Question: 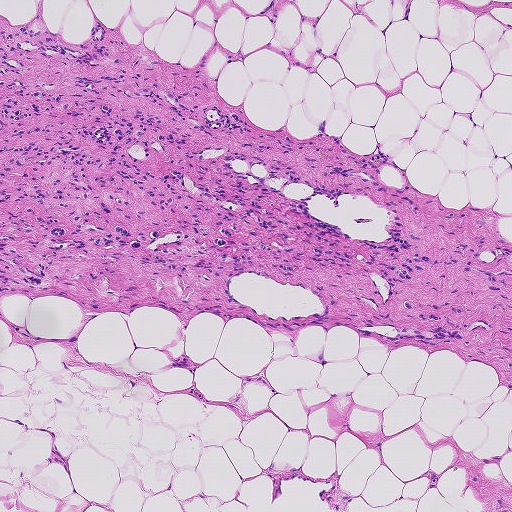
Lymph node section stained with H&E, from a whole-slide image of a breast-cancer sentinel node. Magnification about 5×, about 0.93 mm across the frame.
About how much of this crop is taken up by metastatic carcinoma?

Choices:
 (A) about 25% to 45%
 (B) about 10% to 20%
 (C) about 50% or more
 (D) about 5% or less
 (E) none: no tumour is outlined

Answer: (A) about 25% to 45%
About 25% of the field is tumour.
The outlined metastatic tumour's edge, as a closed clockwise path of 22 points: (96, 22), (168, 93), (234, 110), (252, 134), (232, 132), (246, 143), (374, 177), (439, 262), (413, 277), (414, 291), (465, 340), (436, 338), (441, 322), (406, 310), (407, 281), (72, 249), (51, 256), (42, 288), (2, 259), (0, 39), (18, 26), (78, 44).